Question: 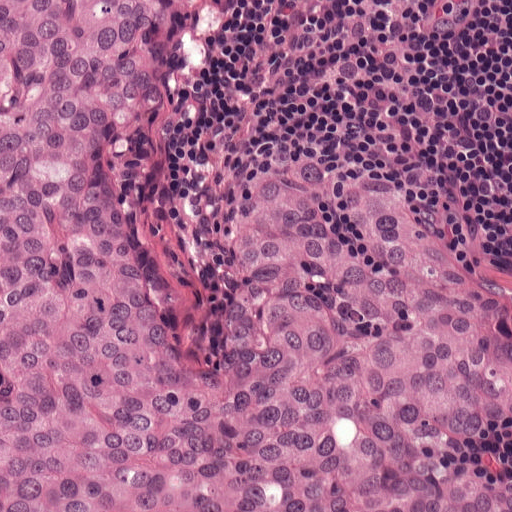
Lymph node section stained with H&E, from a whole-slide image of a breast-cancer sentinel node. Magnification about 20×, about 0.25 mm across the frame.
About how much of this crop is taken up by metastatic carcinoma?

Choices:
 (A) none: no tumour is outlined
 (B) about 25% to 45%
 (C) about 10% to 20%
 (D) about 50% or more
 (E) about 5% or less

Answer: (D) about 50% or more
About 70% of the field is tumour.
One metastatic tumour region; its boundary, reduced to 13 corners and listed clockwise: (0, 0), (195, 0), (143, 124), (130, 196), (186, 334), (214, 266), (227, 194), (290, 155), (360, 173), (490, 240), (511, 263), (511, 511), (0, 511).